Image:
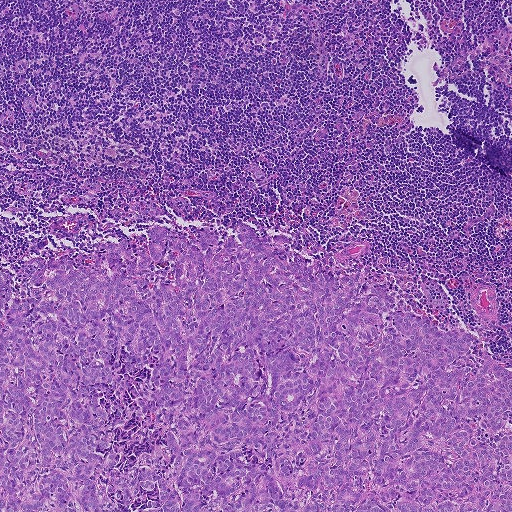
Lymph node section stained with H&E, from a whole-slide image of a breast-cancer sentinel node. Magnification about 5×, about 0.93 mm across the frame.
Question:
Does this lymph node field contain metastatic tumour?
Answer:
Yes.
Metastatic tumour outline, simplified to 20 points and listed clockwise in crop pixels (x, y): (153, 224), (301, 226), (298, 252), (319, 242), (376, 279), (393, 267), (444, 286), (442, 308), (416, 283), (403, 292), (433, 325), (470, 332), (481, 356), (510, 357), (511, 511), (0, 511), (0, 266), (96, 252), (103, 238), (140, 247).
The annotated tumour makes up about 50% of the crop.